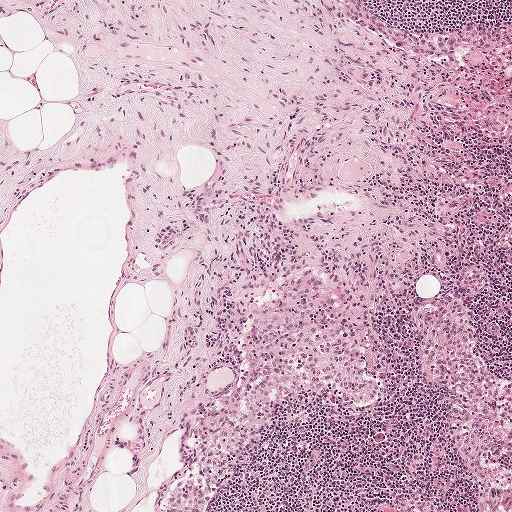
This is a crop of a whole-slide image: an H&E-stained breast-cancer sentinel lymph node section at roughly 5× magnification (the crop spans about 1 mm).